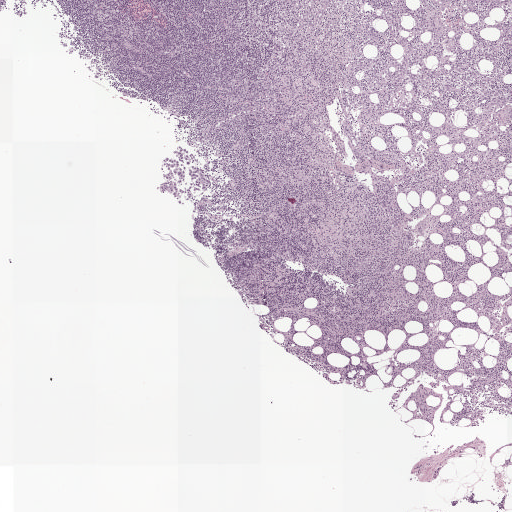
This is a crop of a whole-slide image: an H&E-stained breast-cancer sentinel lymph node section at roughly 2.5× magnification (the crop spans about 2.0 mm).
Question: Where is the metastatic tumour in this field?
Answer: Metastatic tumour outline, simplified to 15 points and listed clockwise in crop pixels (x, y): (180, 148), (190, 152), (210, 181), (210, 187), (204, 196), (185, 205), (174, 203), (170, 200), (168, 194), (158, 192), (160, 181), (160, 164), (162, 159), (172, 154), (174, 150).
Under 5% of this field is tumour.